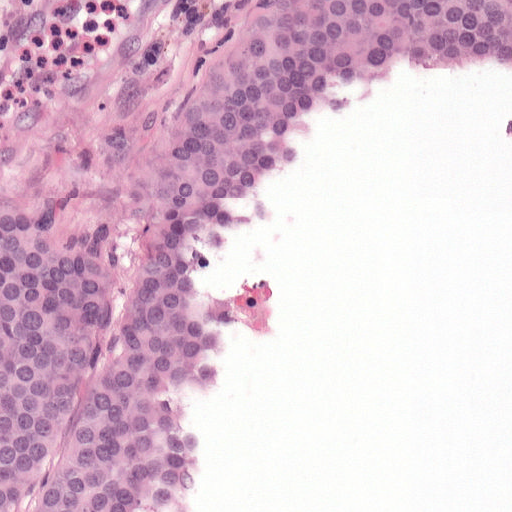
A 0.25-mm field of an H&E-stained sentinel lymph node from a breast-cancer patient (whole-slide image), shown at about 20×.
Metastatic tumour outline, simplified to 10 points and listed clockwise in crop pixels (x, y): (0, 0), (511, 0), (511, 83), (344, 122), (303, 161), (272, 210), (279, 317), (213, 411), (208, 511), (0, 511).
Tumour covers about 60% of the frame.